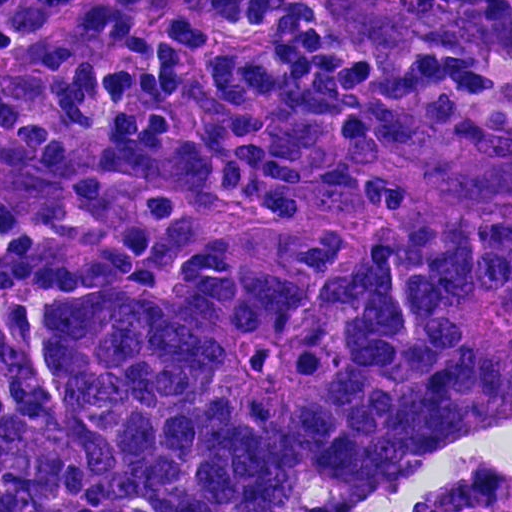
Lymph node section stained with H&E, from a whole-slide image of a breast-cancer sentinel node. Magnification about 40×, about 0.12 mm across the frame.
The outlined metastatic tumour's edge, as a closed clockwise path of 11 points: (511, 197), (511, 458), (391, 511), (0, 511), (0, 397), (29, 372), (23, 359), (61, 281), (147, 281), (228, 254), (316, 249).
About 50% of this field is tumour.